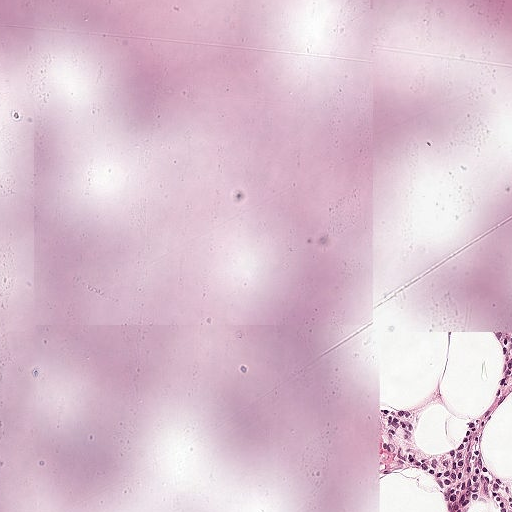
Lymph node section stained with H&E, from a whole-slide image of a breast-cancer sentinel node. Magnification about 10×, about 0.5 mm across the frame.